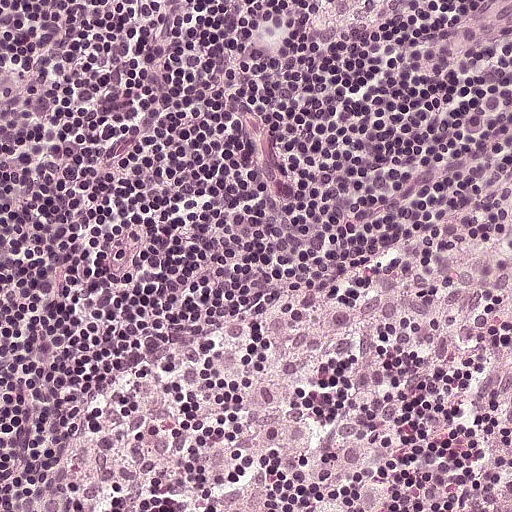
This is a crop of a whole-slide image: an H&E-stained breast-cancer sentinel lymph node section at roughly 20× magnification (the crop spans about 0.25 mm).